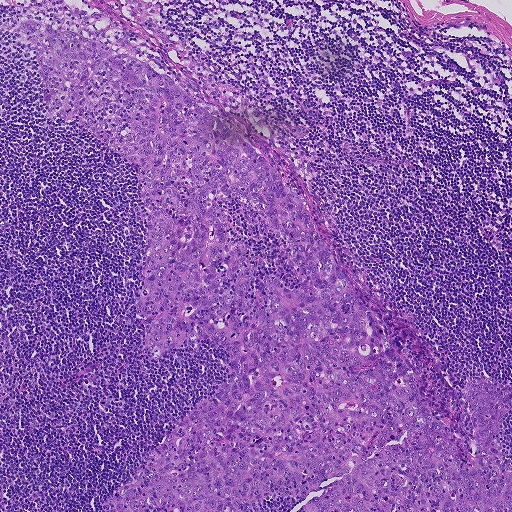
Lymph node section stained with H&E, from a whole-slide image of a breast-cancer sentinel node. Magnification about 5×, about 0.93 mm across the frame.
The outlined metastatic tumour's edge, as a closed clockwise path of 20 points: (15, 22), (159, 65), (301, 189), (345, 276), (409, 324), (442, 378), (461, 394), (466, 375), (511, 384), (511, 511), (305, 511), (290, 492), (254, 511), (98, 505), (230, 363), (206, 339), (139, 351), (141, 189), (122, 158), (49, 116).
About 40% of the image area is annotated as tumour.